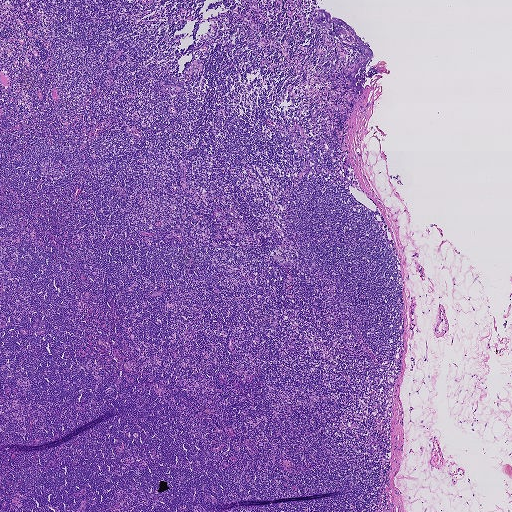
This is a crop of a whole-slide image: an H&E-stained breast-cancer sentinel lymph node section at roughly 2.5× magnification (the crop spans about 1.9 mm).
Question: Is there metastatic carcinoma in this field?
Answer: No, this field holds no outlined metastasis.